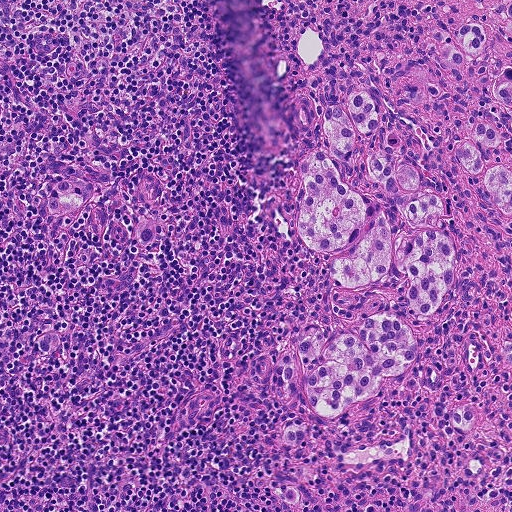
This is a crop of a whole-slide image: an H&E-stained breast-cancer sentinel lymph node section at roughly 10× magnification (the crop spans about 0.46 mm).
Boundaries of five metastatic tumour regions, simplified and listed clockwise, largest first: region 1: (360, 91), (380, 125), (358, 134), (354, 152), (394, 155), (444, 199), (454, 268), (431, 321), (408, 308), (408, 280), (384, 283), (419, 358), (374, 398), (322, 418), (301, 399), (283, 402), (272, 376), (305, 328), (332, 334), (333, 256), (294, 230), (298, 171), (328, 149), (318, 115); region 2: (469, 112), (478, 121), (503, 127), (511, 114), (511, 238), (485, 192), (481, 179), (469, 174), (459, 166), (454, 155), (454, 145), (465, 138), (463, 124); region 3: (476, 22), (487, 28), (487, 41), (479, 52), (465, 54), (468, 63), (456, 66), (444, 62), (432, 39), (437, 28), (448, 34), (456, 44), (454, 33), (464, 24); region 4: (511, 66), (511, 108), (492, 96), (489, 83), (496, 72); region 5: (505, 0), (511, 0), (511, 44), (506, 42), (499, 31), (492, 14), (499, 4).
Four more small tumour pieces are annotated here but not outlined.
About 15% of this field is tumour.